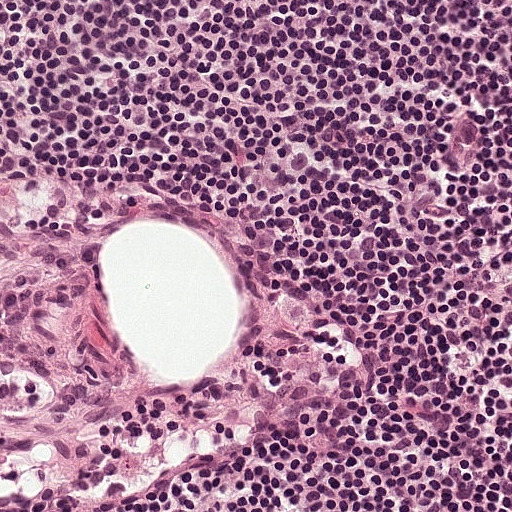
Lymph node section stained with H&E, from a whole-slide image of a breast-cancer sentinel node. Magnification about 20×, about 0.25 mm across the frame.